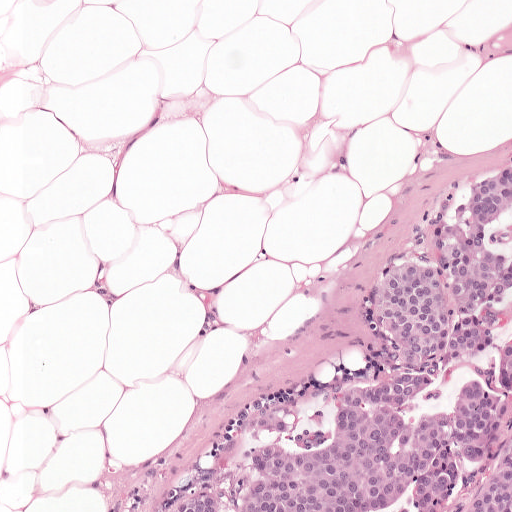
Lymph node section stained with H&E, from a whole-slide image of a breast-cancer sentinel node. Magnification about 10×, about 0.5 mm across the frame.
Tumour region outline (a closed clockwise path, crop pixels): (511, 163), (511, 511), (129, 511), (174, 467), (314, 388), (352, 352), (387, 252).
About 25% of this field is tumour.